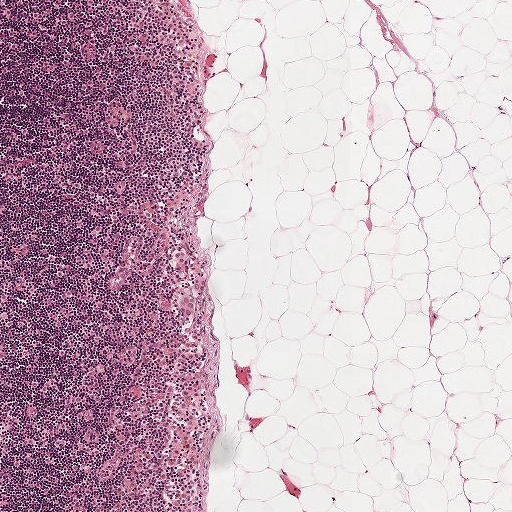
This is a crop of a whole-slide image: an H&E-stained breast-cancer sentinel lymph node section at roughly 5× magnification (the crop spans about 1 mm).
Outlines of two tumour regions, largest first (closed clockwise paths, crop pixels): region 1: (187, 244), (188, 264), (191, 270), (206, 276), (207, 284), (204, 292), (200, 293), (194, 292), (187, 275), (174, 273), (168, 268), (172, 256), (181, 245); region 2: (190, 290), (197, 301), (196, 318), (187, 321), (178, 321), (173, 318), (171, 311), (174, 298), (180, 291).
Tumour covers under 5% of the frame.